Question: 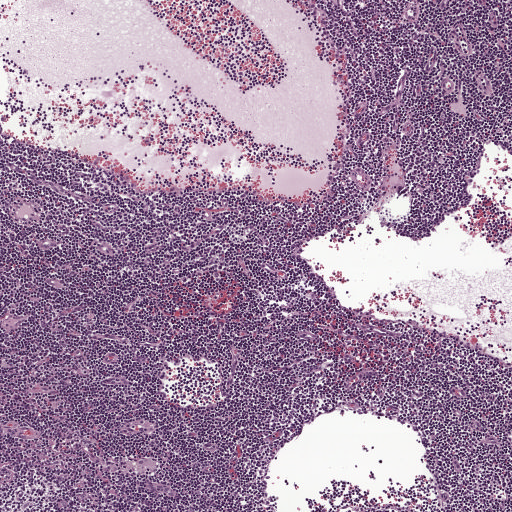
At roughly what magnification is this field shown?

Choices:
 (A) about 20×
 (B) about 10×
 (C) about 2.5×
 (D) about 40×
 (E) about 5×

Answer: (E) about 5×
Lymph node section stained with H&E, from a whole-slide image of a breast-cancer sentinel node. Magnification about 5×, about 1 mm across the frame.